Question: 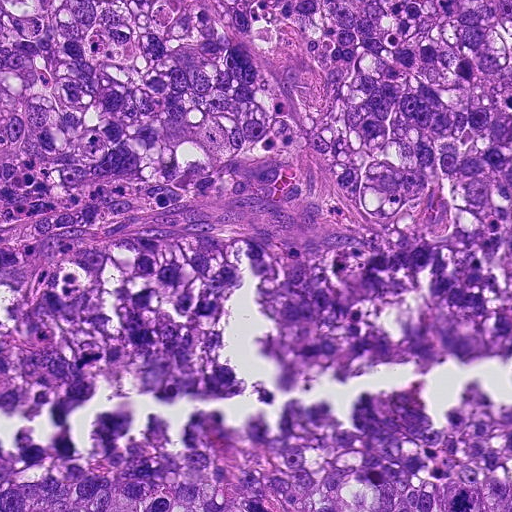
Lymph node section stained with H&E, from a whole-slide image of a breast-cancer sentinel node. Magnification about 20×, about 0.23 mm across the frame.
Estimate the proportion of this field that is metastatic tumour.

Choices:
 (A) about 50% or more
 (B) about 10% to 20%
 (C) about 5% or less
 (D) none: no tumour is outlined
 (E) about 25% to 45%

Answer: (A) about 50% or more
About 80% of the field is tumour.
Two metastatic tumour regions, each outlined as a closed clockwise path in crop pixels (x, y), largest first: region 1: (0, 0), (511, 0), (511, 316), (430, 316), (258, 343), (242, 250), (218, 314), (226, 370), (108, 399), (0, 409), (0, 244), (100, 226), (190, 188), (98, 190), (8, 170); region 2: (511, 404), (511, 511), (0, 511), (0, 466), (54, 452), (214, 431), (382, 423).